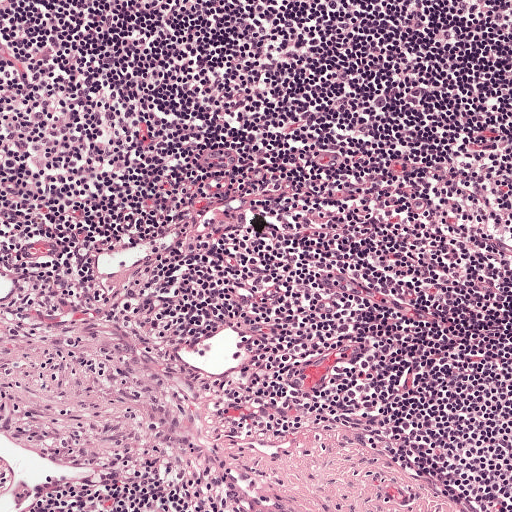
This is a crop of a whole-slide image: an H&E-stained breast-cancer sentinel lymph node section at roughly 10× magnification (the crop spans about 0.5 mm).